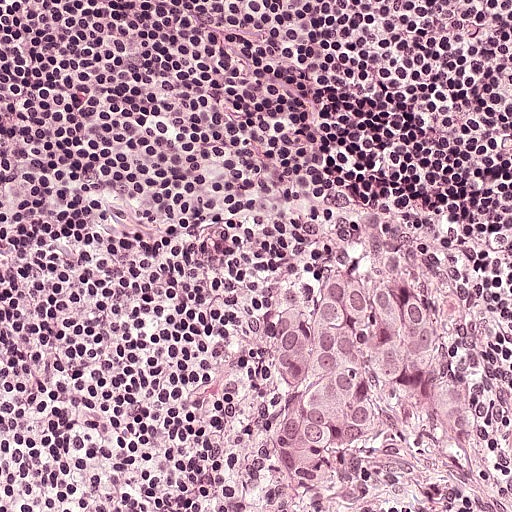
A 0.25-mm field of an H&E-stained sentinel lymph node from a breast-cancer patient (whole-slide image), shown at about 20×.
Tumour region outline (a closed clockwise path, crop pixels): (333, 274), (382, 279), (436, 298), (455, 329), (450, 378), (497, 391), (499, 414), (494, 436), (478, 453), (426, 432), (398, 437), (386, 453), (348, 470), (342, 510), (314, 511), (294, 504), (276, 464), (282, 383), (275, 361), (282, 326), (325, 304).
The annotated tumour makes up about 15% of the crop.